Lymph node section stained with H&E, from a whole-slide image of a breast-cancer sentinel node. Magnification about 2.5×, about 2.0 mm across the frame.
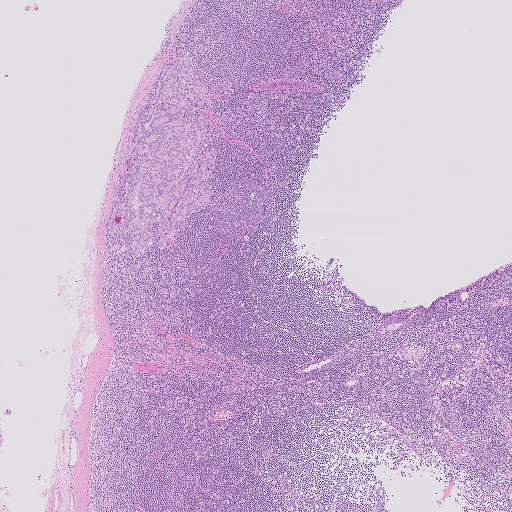
Question: Outline the metastatic carcinoma in this image, as closed paths of (x, y) pixel coordinates.
Answer: The outlined metastatic tumour's edge, as a closed clockwise path of 22 points: (182, 55), (205, 70), (208, 106), (190, 115), (210, 121), (217, 158), (213, 178), (221, 183), (213, 186), (207, 209), (196, 214), (170, 249), (151, 247), (138, 254), (128, 235), (116, 254), (107, 257), (104, 222), (118, 172), (130, 149), (134, 120), (167, 57).
The annotated tumour makes up about 5% of the crop.